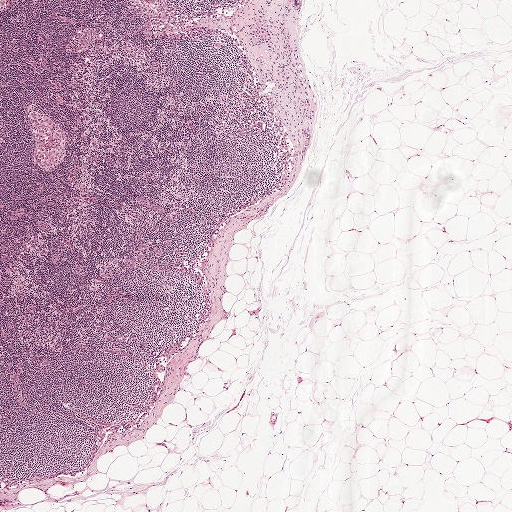
Lymph node section stained with H&E, from a whole-slide image of a breast-cancer sentinel node. Magnification about 2.5×, about 2.0 mm across the frame.
Tumour region outline (a closed clockwise path, crop pixels): (257, 18), (269, 23), (278, 37), (296, 43), (298, 65), (306, 76), (313, 112), (310, 121), (302, 121), (304, 134), (297, 157), (290, 140), (281, 139), (281, 134), (288, 130), (288, 123), (274, 103), (274, 85), (266, 73), (271, 66), (271, 54), (246, 42), (248, 27).
The annotated tumour makes up under 5% of the crop.